Image:
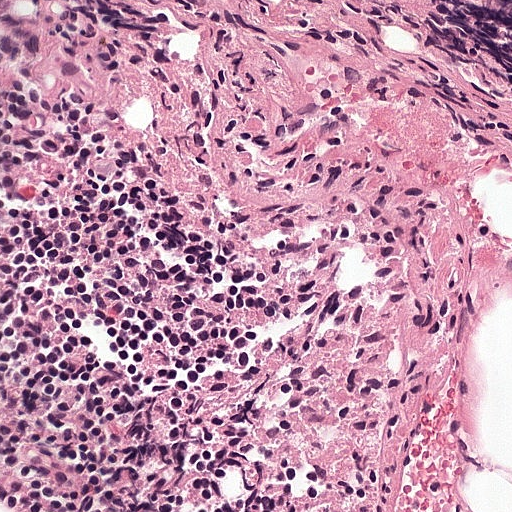
A 0.25-mm field of an H&E-stained sentinel lymph node from a breast-cancer patient (whole-slide image), shown at about 20×.
Question:
Is any metastatic breast cancer visible in this crop?
Answer:
No, this field holds no outlined metastasis.